A 0.25-mm field of an H&E-stained sentinel lymph node from a breast-cancer patient (whole-slide image), shown at about 20×.
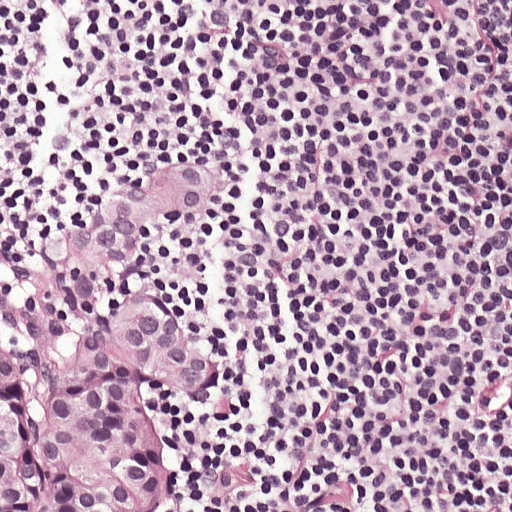
Three metastatic tumour regions, each outlined as a closed clockwise path in crop pixels (x, y), largest first: region 1: (173, 292), (232, 342), (194, 431), (184, 511), (0, 511), (0, 331), (76, 338); region 2: (200, 148), (235, 182), (156, 256), (72, 300), (40, 240), (142, 170); region 3: (358, 484), (365, 511), (230, 511), (241, 502).
Tumour covers about 20% of the frame.